This is a crop of a whole-slide image: an H&E-stained breast-cancer sentinel lymph node section at roughly 2.5× magnification (the crop spans about 2.0 mm).
Image:
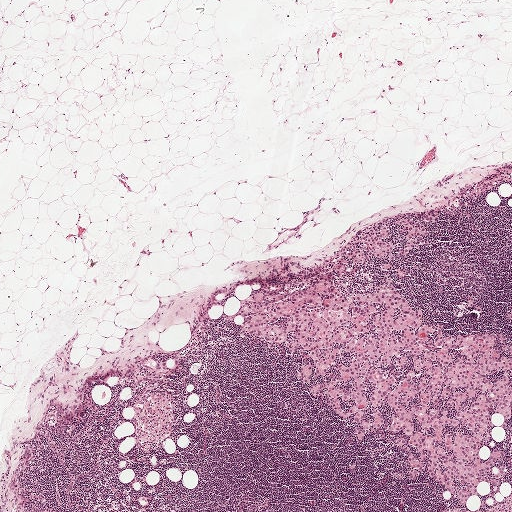
Question:
Where is the metastatic tumour in this field?
Answer:
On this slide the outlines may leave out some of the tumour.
Outlines of six tumour regions, largest first (closed clockwise paths, crop pixels): region 1: (358, 248), (374, 265), (348, 262), (334, 281), (346, 296), (390, 277), (421, 309), (420, 327), (504, 333), (511, 413), (505, 430), (487, 421), (482, 438), (505, 453), (495, 464), (506, 475), (486, 475), (499, 492), (480, 481), (459, 504), (428, 457), (410, 478), (395, 440), (410, 435), (385, 430), (397, 413), (388, 403), (382, 425), (359, 440), (354, 413), (342, 420), (310, 392), (317, 379), (297, 379), (311, 356), (245, 333), (242, 315), (223, 321), (260, 287), (299, 290); region 2: (405, 217), (414, 219), (422, 223), (428, 232), (427, 236), (423, 236), (422, 238), (428, 242), (427, 246), (420, 244), (418, 248), (412, 248), (407, 256), (402, 258), (397, 254), (398, 251), (406, 242), (406, 233), (398, 233), (399, 230), (404, 225), (399, 226), (397, 223), (398, 220); region 3: (381, 226), (389, 226), (390, 236), (381, 240), (383, 242), (390, 241), (395, 246), (391, 253), (395, 258), (390, 260), (388, 258), (389, 253), (382, 259), (374, 256), (372, 253), (371, 256), (368, 256), (367, 254), (368, 251), (371, 251), (370, 244), (362, 237), (369, 233), (368, 230), (372, 228), (374, 230), (379, 230); region 4: (433, 213), (436, 214), (438, 217), (438, 221), (428, 223), (420, 219), (421, 216), (426, 214), (430, 214); region 5: (403, 267), (408, 270), (409, 275), (405, 278), (400, 278), (396, 276), (394, 272), (397, 269); region 6: (511, 305), (511, 319), (509, 319), (503, 317), (505, 313), (510, 311).
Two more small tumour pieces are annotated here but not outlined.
About 15% of the image area is annotated as tumour.